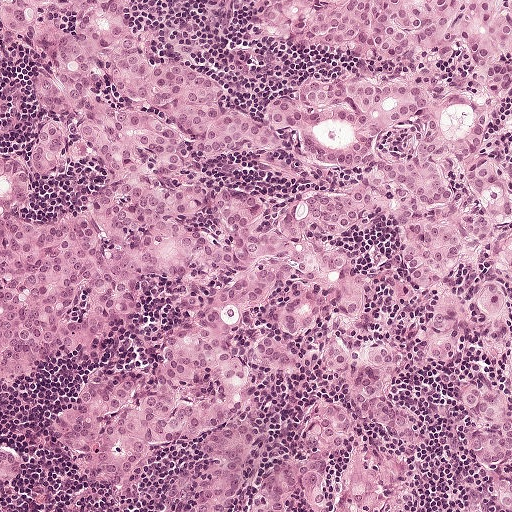
This is a crop of a whole-slide image: an H&E-stained breast-cancer sentinel lymph node section at roughly 10× magnification (the crop spans about 0.5 mm).
Boundaries of three metastatic tumour regions, simplified and listed clockwise, largest first: region 1: (0, 0), (125, 0), (149, 60), (252, 122), (406, 64), (246, 39), (260, 0), (511, 0), (511, 91), (480, 136), (511, 172), (511, 382), (470, 343), (396, 378), (424, 430), (404, 511), (239, 511), (314, 371), (228, 511), (188, 508), (200, 445), (108, 488), (48, 435), (95, 372), (192, 328), (186, 284), (138, 280), (99, 357), (3, 380), (0, 157), (33, 224), (104, 178), (26, 172), (55, 117), (26, 97), (0, 138), (0, 94), (40, 60), (4, 38), (0, 62); region 2: (480, 382), (502, 398), (511, 417), (511, 511), (496, 511), (483, 506), (482, 511), (457, 511), (464, 507), (478, 484), (475, 464), (463, 447), (464, 440), (472, 434), (472, 427), (456, 406), (458, 396), (463, 387); region 3: (0, 448), (3, 448), (23, 460), (23, 465), (20, 478), (12, 484), (3, 485), (0, 484).
The annotated tumour makes up about 80% of the crop.